A 0.46-mm field of an H&E-stained sentinel lymph node from a breast-cancer patient (whole-slide image), shown at about 10×.
Image:
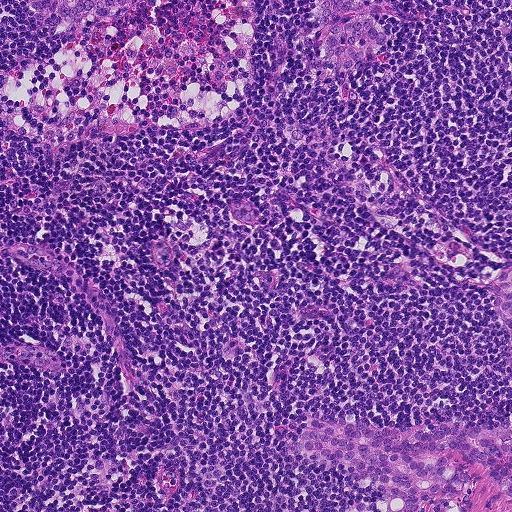
Question:
Trace the edge of each tumour region in this crop, as (x, y) pixel points.
Answer:
Four metastatic tumour regions, each outlined as a closed clockwise path in crop pixels (x, y), largest first: region 1: (511, 413), (511, 500), (478, 470), (466, 511), (438, 511), (443, 502), (436, 500), (419, 511), (377, 511), (380, 494), (364, 482), (308, 459), (297, 444), (299, 425), (316, 418), (410, 427), (428, 421), (503, 426); region 2: (309, 0), (360, 0), (386, 30), (386, 48), (370, 58), (354, 64), (342, 77), (328, 65), (311, 14); region 3: (19, 0), (147, 0), (130, 12), (89, 29), (72, 33), (38, 22); region 4: (510, 264), (511, 264), (511, 366), (510, 354), (502, 328), (495, 310), (487, 292), (493, 274).
About 10% of this field is tumour.